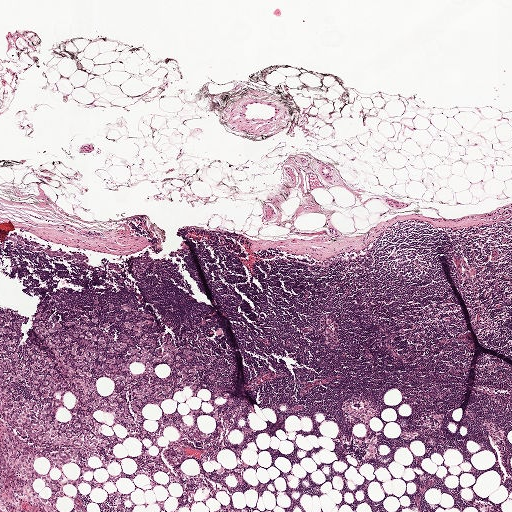
H&E-stained section of a sentinel lymph node (breast cancer), from a whole-slide image, viewed at about 2.5×: the field is about 2.0 mm across.